Lymph node section stained with H&E, from a whole-slide image of a breast-cancer sentinel node. Magnification about 10×, about 0.5 mm across the frame.
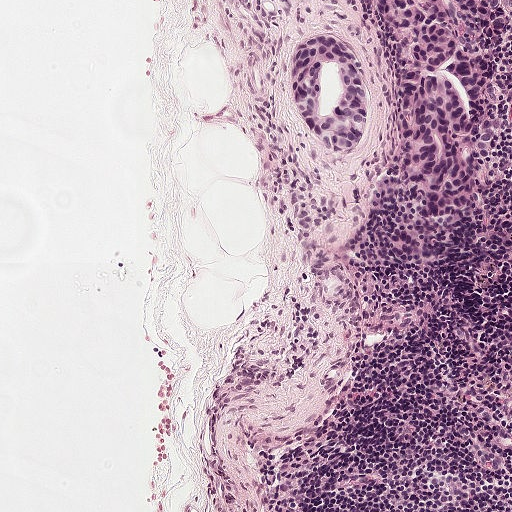
Boundaries of two metastatic tumour regions, simplified and listed clockwise, largest first: region 1: (511, 0), (511, 148), (493, 179), (484, 182), (478, 218), (460, 230), (427, 215), (408, 183), (396, 154), (406, 113), (403, 70), (364, 3); region 2: (316, 37), (346, 42), (367, 70), (372, 98), (370, 128), (360, 148), (346, 157), (330, 157), (299, 126), (293, 111), (289, 62), (295, 48).
Region 2 encloses a non-tumour hole of about 15% of its area.
The annotated tumour makes up about 10% of the crop.